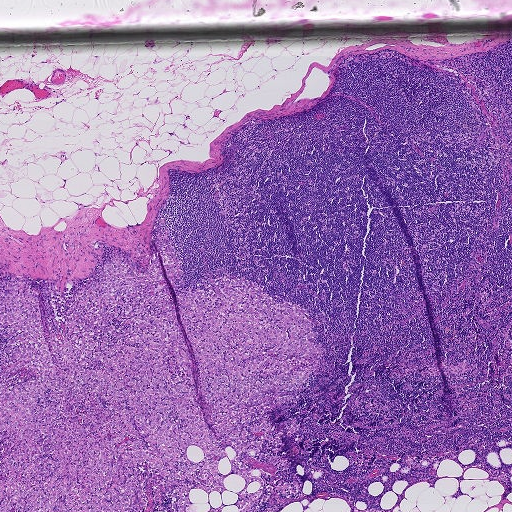
H&E-stained section of a sentinel lymph node (breast cancer), from a whole-slide image, viewed at about 2.5×: the field is about 1.9 mm across.
One metastatic tumour region; its boundary, reduced to 22 corners and listed clockwise: (162, 216), (175, 293), (258, 283), (307, 311), (324, 353), (253, 421), (298, 428), (246, 457), (263, 482), (252, 511), (179, 511), (149, 483), (143, 510), (0, 511), (0, 371), (19, 361), (0, 280), (30, 281), (62, 342), (96, 270), (124, 257), (146, 271).
The annotated tumour makes up about 25% of the crop.